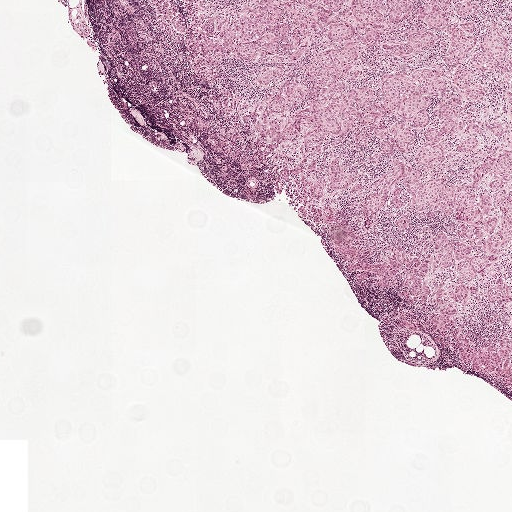
A 2.0-mm field of an H&E-stained sentinel lymph node from a breast-cancer patient (whole-slide image), shown at about 2.5×.
Question: Where is the metastatic tumour in this field?
Answer: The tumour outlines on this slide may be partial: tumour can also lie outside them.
Boundaries of two metastatic tumour regions, simplified and listed clockwise, largest first: region 1: (184, 0), (511, 0), (511, 306), (464, 303), (438, 331), (431, 309), (346, 272), (333, 227), (384, 261), (456, 222), (365, 215), (390, 164), (371, 139), (328, 148), (356, 194), (282, 181), (222, 104), (264, 96), (273, 64), (199, 80); region 2: (511, 325), (511, 389), (488, 380), (474, 373), (462, 370), (456, 354), (461, 340), (468, 338), (486, 343), (506, 333).
The annotated tumour makes up about 25% of the crop.